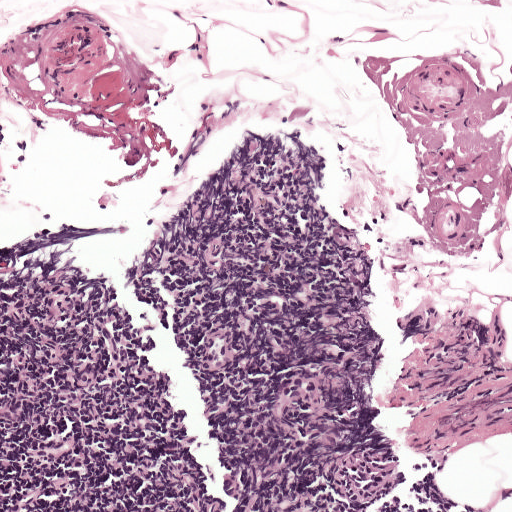
A 0.5-mm field of an H&E-stained sentinel lymph node from a breast-cancer patient (whole-slide image), shown at about 10×.